Question: 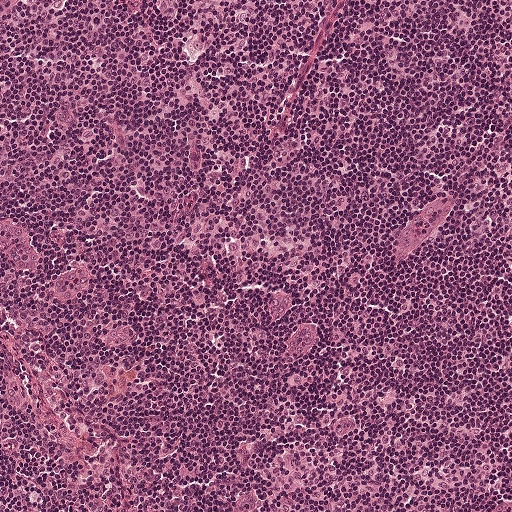
At roughly what magnification is this field shown?

Choices:
 (A) about 10×
 (B) about 40×
 (C) about 2.5×
 (D) about 5×
 (E) about 20×

Answer: (A) about 10×
H&E-stained section of a sentinel lymph node (breast cancer), from a whole-slide image, viewed at about 10×: the field is about 0.5 mm across.